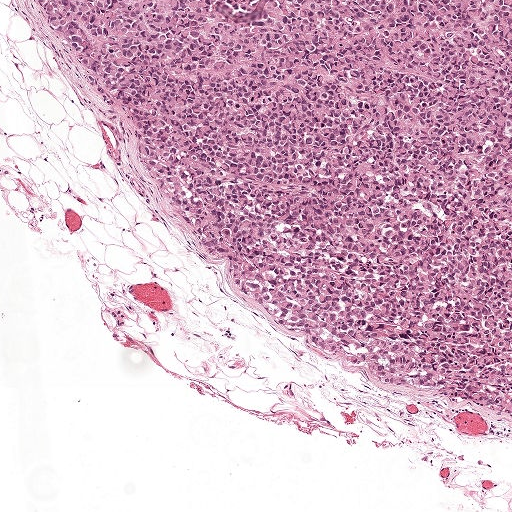
H&E-stained section of a sentinel lymph node (breast cancer), from a whole-slide image, viewed at about 5×: the field is about 1 mm across.
Metastatic tumour outline, simplified to 8 points and listed clockwise in crop pixels (x, y): (511, 0), (511, 429), (391, 398), (238, 308), (212, 258), (124, 162), (85, 81), (21, 1).
The annotated tumour makes up about 55% of the crop.